Question: 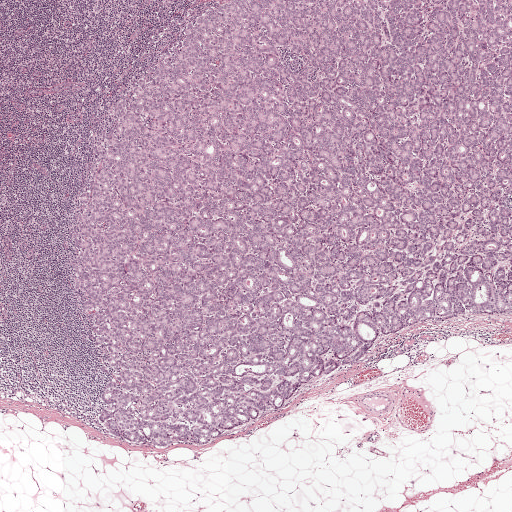
At roughly what magnification is this field shown?

Choices:
 (A) about 5×
 (B) about 2.5×
 (C) about 40×
 (D) about 10×
 (E) about 20×

Answer: (B) about 2.5×
This is a crop of a whole-slide image: an H&E-stained breast-cancer sentinel lymph node section at roughly 2.5× magnification (the crop spans about 2.0 mm).
One metastatic tumour region; its boundary, reduced to 12 corners and listed clockwise: (511, 0), (511, 317), (404, 329), (205, 445), (120, 443), (100, 420), (104, 379), (69, 279), (74, 189), (115, 97), (166, 37), (222, 2).
Tumour covers about 60% of the frame.